Question: 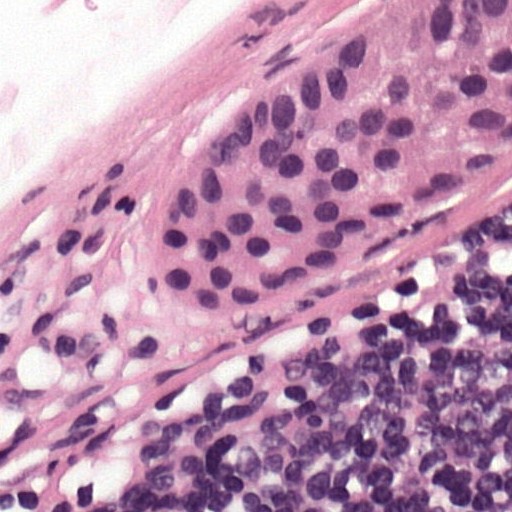
At roughly what magnification is this field shown?

Choices:
 (A) about 10×
 (B) about 2.5×
 (C) about 20×
 (D) about 40×
 (E) about 5×

Answer: (D) about 40×
H&E-stained section of a sentinel lymph node (breast cancer), from a whole-slide image, viewed at about 40×: the field is about 0.12 mm across.
The outlined metastatic tumour's edge, as a closed clockwise path of 8 points: (357, 0), (511, 0), (511, 152), (439, 212), (257, 321), (159, 302), (138, 242), (266, 66).
Tumour covers about 30% of the frame.